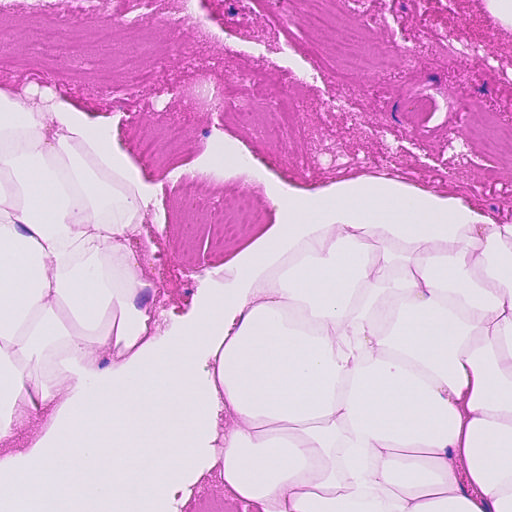
This is a crop of a whole-slide image: an H&E-stained breast-cancer sentinel lymph node section at roughly 20× magnification (the crop spans about 0.23 mm).